Lymph node section stained with H&E, from a whole-slide image of a breast-cancer sentinel node. Magnification about 5×, about 0.93 mm across the frame.
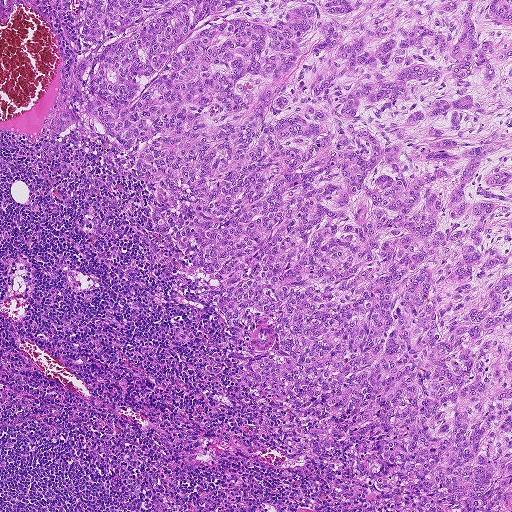
The outlined metastatic tumour's edge, as a closed clockwise path of 23 points: (511, 0), (511, 511), (375, 490), (353, 470), (361, 447), (299, 453), (289, 417), (252, 400), (243, 370), (274, 347), (271, 320), (249, 307), (223, 327), (218, 279), (154, 232), (143, 142), (122, 150), (90, 113), (48, 129), (61, 66), (102, 43), (80, 34), (86, 1).
The annotated tumour makes up about 60% of the crop.